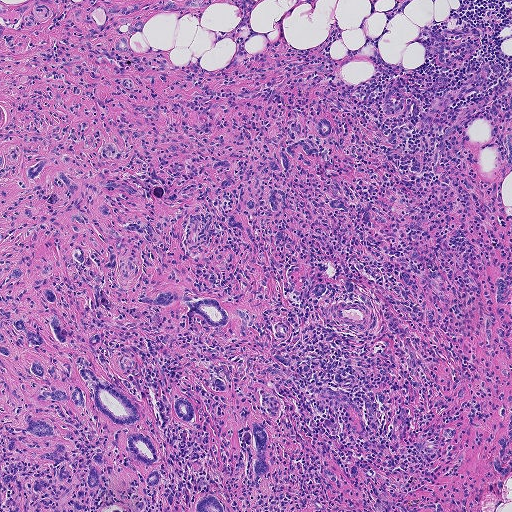
H&E-stained section of a sentinel lymph node (breast cancer), from a whole-slide image, viewed at about 5×: the field is about 0.93 mm across.
Outlines of the eight largest metastatic tumour regions, each a closed clockwise path in crop pixels (x, y), largest first: region 1: (64, 0), (60, 22), (84, 0), (215, 0), (152, 17), (132, 50), (213, 72), (267, 40), (341, 80), (329, 162), (390, 219), (306, 221), (314, 270), (358, 290), (283, 289), (231, 351), (242, 382), (281, 396), (264, 504), (0, 511), (0, 2); region 2: (511, 258), (511, 369), (511, 375), (504, 377), (499, 372), (502, 356), (487, 357), (480, 351), (475, 336), (474, 321), (486, 285), (492, 290), (505, 262); region 3: (511, 384), (511, 471), (507, 476), (504, 480), (502, 496), (498, 503), (496, 511), (474, 511), (472, 502), (473, 495), (479, 490), (494, 482), (499, 475), (493, 470), (491, 463), (496, 449), (495, 441), (499, 434), (504, 429), (507, 406), (505, 398), (509, 392); region 4: (511, 130), (511, 169), (505, 169), (503, 162), (504, 156), (503, 140), (506, 133); region 5: (448, 426), (455, 429), (456, 434), (449, 443), (444, 447), (438, 445), (438, 439), (442, 428); region 6: (377, 498), (380, 498), (385, 500), (390, 500), (394, 503), (393, 508), (389, 511), (374, 511), (371, 507), (373, 502); region 7: (432, 502), (443, 503), (446, 511), (421, 511), (423, 507); region 8: (405, 270), (413, 274), (414, 281), (411, 287), (404, 284), (399, 278), (400, 271).
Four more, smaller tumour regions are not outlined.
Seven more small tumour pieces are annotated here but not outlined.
About 60% of the image area is annotated as tumour.